Question: 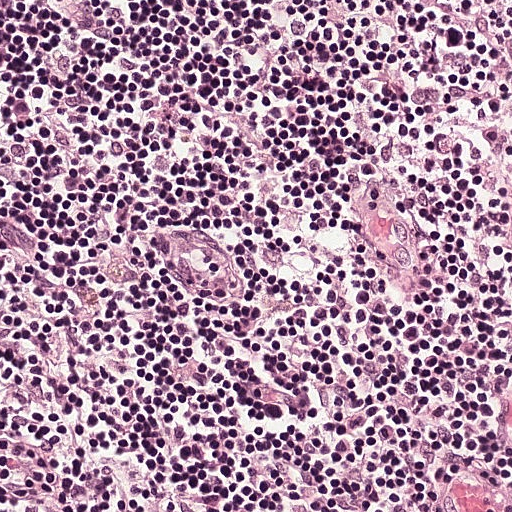
At roughly what magnification is this field shown?

Choices:
 (A) about 20×
 (B) about 40×
 (C) about 5×
 (D) about 10×
 (E) about 2.5×

Answer: (A) about 20×
H&E-stained section of a sentinel lymph node (breast cancer), from a whole-slide image, viewed at about 20×: the field is about 0.25 mm across.